Question: 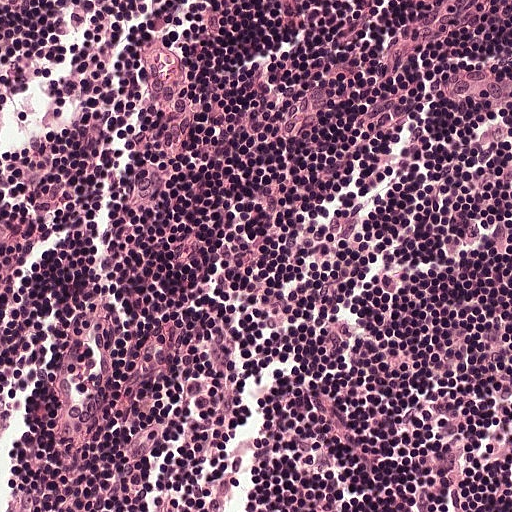
A 0.25-mm field of an H&E-stained sentinel lymph node from a breast-cancer patient (whole-slide image), shown at about 20×.
About how much of this crop is taken up by metastatic carcinoma?

Choices:
 (A) none: no tumour is outlined
 (B) about 25% to 45%
 (C) about 50% or more
 (D) about 5% or less
 (E) about 10% to 20%

Answer: (A) none: no tumour is outlined
No metastatic tumour is outlined in this field.